Question: 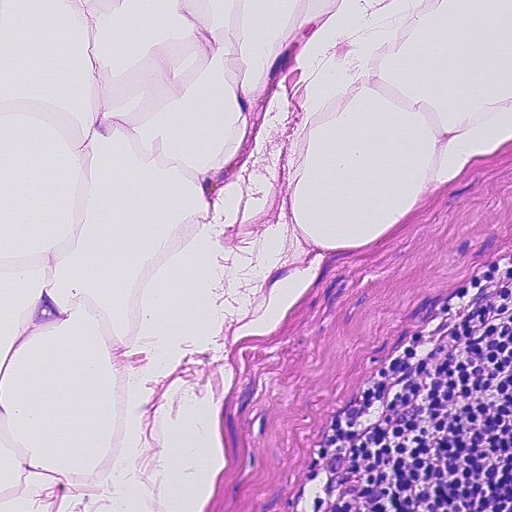
Lymph node section stained with H&E, from a whole-slide image of a breast-cancer sentinel node. Magnification about 20×, about 0.23 mm across the frame.
Roughly what share of this field is metastatic tumour?

Choices:
 (A) about 10% to 20%
 (B) about 25% to 45%
 (C) about 5% or less
 (D) about 50% or more
 (E) none: no tumour is outlined

Answer: (E) none: no tumour is outlined
No metastatic tumour is outlined in this field.